Image:
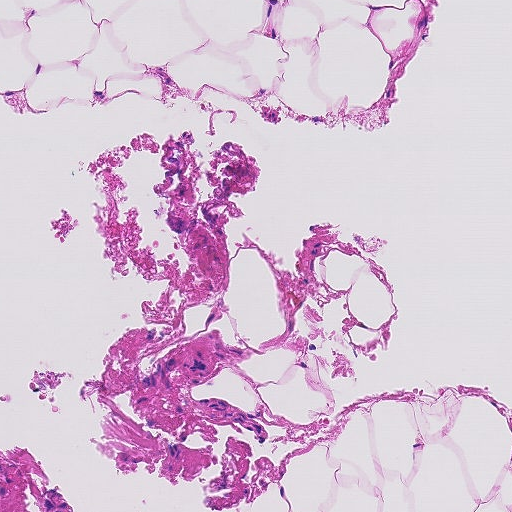
A 0.46-mm field of an H&E-stained sentinel lymph node from a breast-cancer patient (whole-slide image), shown at about 10×.
Question:
Is there metastatic carcinoma in this field?
Answer:
No, this field holds no outlined metastasis.